Lymph node section stained with H&E, from a whole-slide image of a breast-cancer sentinel node. Magnification about 20×, about 0.25 mm across the frame.
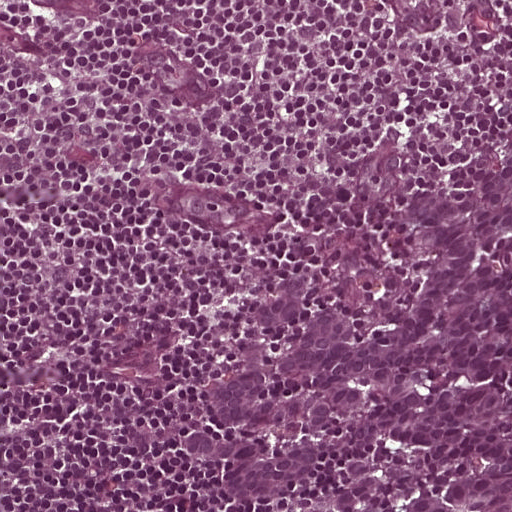
Metastatic tumour outline, simplified to 9 points and listed clockwise in crop pixels (x, y): (511, 114), (511, 511), (204, 511), (178, 487), (166, 424), (212, 331), (312, 186), (404, 137), (504, 125).
About 40% of this field is tumour.